This is a crop of a whole-slide image: an H&E-stained breast-cancer sentinel lymph node section at roughly 5× magnification (the crop spans about 1 mm).
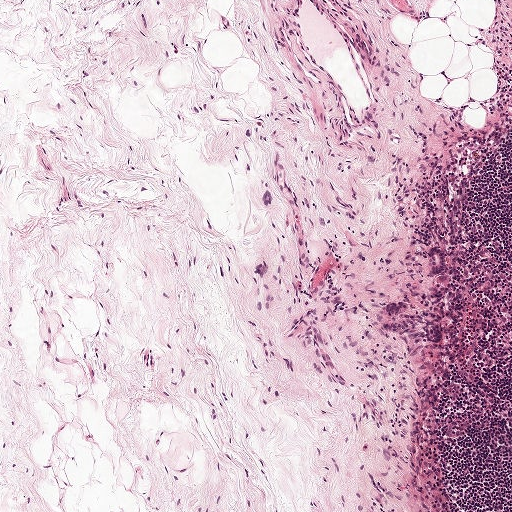
Outlines of two tumour regions, largest first (closed clockwise paths, crop pixels): region 1: (432, 246), (436, 246), (447, 254), (448, 274), (444, 276), (437, 276), (432, 274), (425, 260), (425, 254), (428, 248); region 2: (269, 186), (276, 196), (276, 200), (275, 205), (268, 209), (264, 208), (262, 204), (259, 202), (259, 195), (266, 187).
Under 5% of this field is tumour.